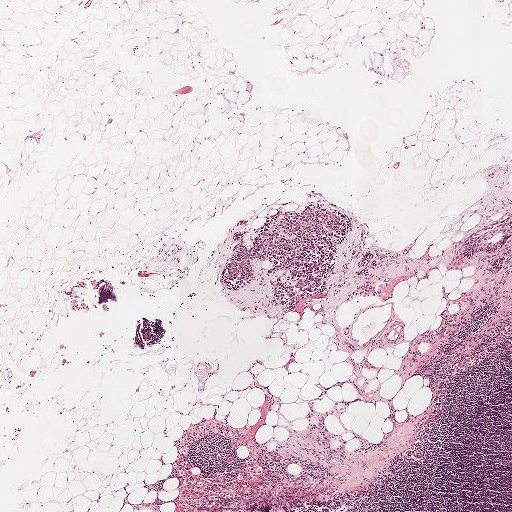
This is a crop of a whole-slide image: an H&E-stained breast-cancer sentinel lymph node section at roughly 2.5× magnification (the crop spans about 2.0 mm).
Outlines of three tumour regions, largest first (closed clockwise paths, crop pixels): region 1: (316, 203), (346, 213), (351, 231), (336, 248), (324, 285), (278, 299), (271, 285), (284, 272), (265, 275), (272, 265), (253, 258), (258, 273), (252, 281), (237, 290), (222, 281), (235, 241), (231, 235), (241, 228), (233, 220), (246, 217), (243, 237), (251, 246), (263, 220), (279, 211); region 2: (511, 214), (511, 235), (507, 238), (497, 253), (490, 256), (477, 256), (469, 261), (460, 257), (460, 247), (466, 239); region 3: (511, 244), (511, 260), (507, 266), (501, 271), (494, 273), (487, 273), (486, 268), (488, 264), (492, 261), (498, 257).
About 5% of this field is tumour.